Image:
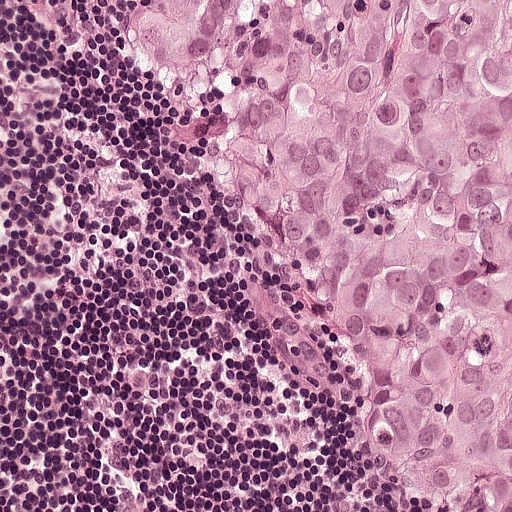
A 0.25-mm field of an H&E-stained sentinel lymph node from a breast-cancer patient (whole-slide image), shown at about 20×.
Question:
Is any metastatic breast cancer visible in this crop?
Answer:
Yes.
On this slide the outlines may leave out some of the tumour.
The outlined metastatic tumour's edge, as a closed clockwise path of 10 points: (511, 0), (511, 511), (412, 511), (382, 486), (304, 380), (272, 283), (208, 206), (190, 133), (144, 94), (114, 2).
About 50% of the image area is annotated as tumour.

Image:
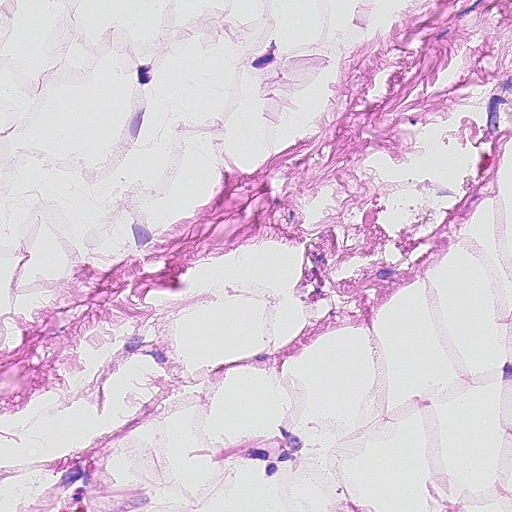
A 0.23-mm field of an H&E-stained sentinel lymph node from a breast-cancer patient (whole-slide image), shown at about 20×.
Question:
Is any metastatic breast cancer visible in this crop?
Answer:
No, this field holds no outlined metastasis.

Image:
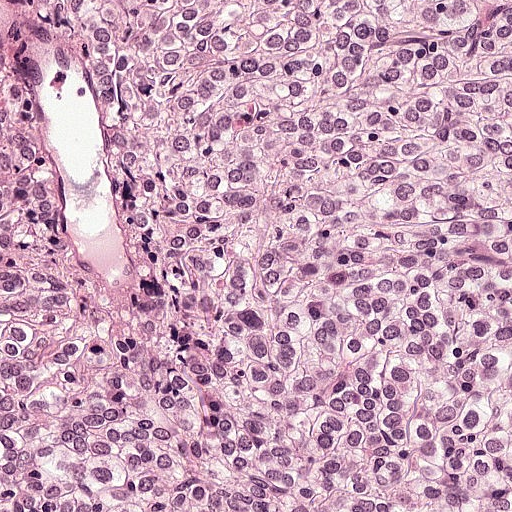
H&E-stained section of a sentinel lymph node (breast cancer), from a whole-slide image, viewed at about 20×: the field is about 0.25 mm across.
Question:
Is any metastatic breast cancer visible in this crop?
Answer:
Yes.
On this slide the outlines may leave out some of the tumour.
Metastatic tumour covers the whole field.
Over 95% of the image area is annotated as tumour.

Image:
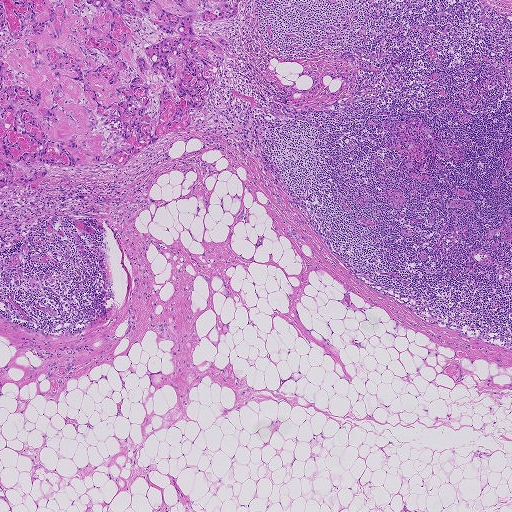
H&E-stained section of a sentinel lymph node (breast cancer), from a whole-slide image, viewed at about 2.5×: the field is about 1.9 mm across.
Question:
Is any metastatic breast cancer visible in this crop?
Answer:
Yes.
Tumour region outline (a closed clockwise path, crop pixels): (0, 0), (242, 0), (238, 15), (210, 27), (229, 44), (187, 127), (123, 167), (44, 164), (48, 173), (38, 181), (0, 188).
The annotated tumour makes up about 15% of the crop.